A 2.0-mm field of an H&E-stained sentinel lymph node from a breast-cancer patient (whole-slide image), shown at about 2.5×.
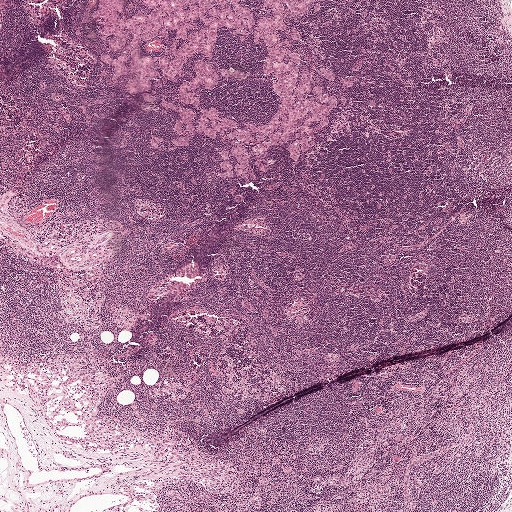
Three metastatic tumour regions, each outlined as a closed clockwise path in crop pixels (x, y), largest first: region 1: (162, 100), (166, 101), (181, 109), (190, 108), (195, 113), (195, 118), (191, 122), (193, 132), (193, 137), (188, 143), (179, 146), (174, 145), (170, 142), (170, 140), (172, 138), (181, 137), (186, 134), (187, 132), (184, 129), (184, 124), (180, 125), (182, 132), (180, 135), (178, 135), (173, 131), (173, 126), (174, 123), (176, 120), (180, 118), (177, 113), (161, 106), (160, 104), (160, 101); region 2: (225, 149), (226, 152), (232, 172), (231, 178), (226, 179), (222, 179), (218, 177), (217, 175), (219, 173), (224, 171), (224, 170), (220, 168), (219, 164), (220, 162), (223, 159), (222, 157), (220, 156), (219, 152), (220, 150); region 3: (321, 68), (327, 69), (331, 71), (333, 74), (334, 77), (334, 80), (331, 81), (327, 81), (324, 80), (318, 75).
One more annotated tumour region covers about 5% of the frame and lies mostly in its top half.
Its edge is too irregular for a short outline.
The annotated tumour makes up about 10% of the crop.